H&E-stained section of a sentinel lymph node (breast cancer), from a whole-slide image, viewed at about 10×: the field is about 0.5 mm across.
Question: 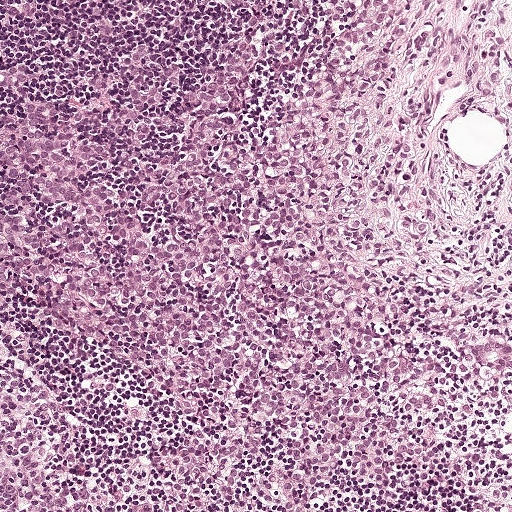
What fraction of the image area is metastatic tumour?

Choices:
 (A) about 25% to 45%
 (B) about 5% or less
 (C) about 50% or more
 (D) about 10% to 20%
 (E) none: no tumour is outlined

Answer: (C) about 50% or more
About 50% of the field is tumour.
One metastatic tumour region; its boundary, reduced to 19 corners and listed clockwise: (292, 0), (409, 0), (325, 139), (310, 210), (336, 243), (498, 326), (511, 346), (511, 382), (485, 377), (340, 439), (310, 432), (267, 390), (148, 382), (0, 288), (0, 92), (60, 87), (149, 48), (214, 60), (262, 39).